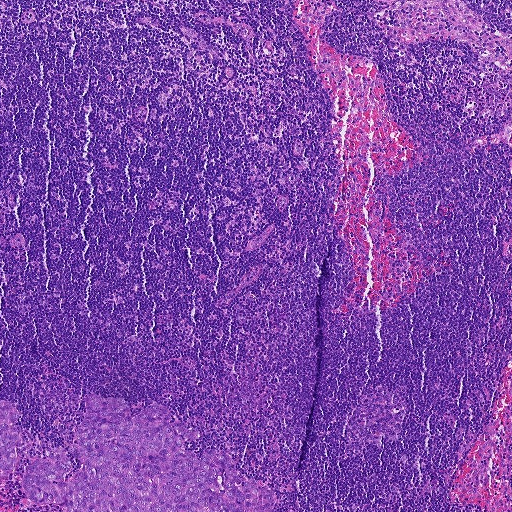
H&E-stained section of a sentinel lymph node (breast cancer), from a whole-slide image, viewed at about 5×: the field is about 0.93 mm across.
Question: Does this lymph node field contain metastatic tumour?
Answer: Yes.
Outlines of two tumour regions, largest first (closed clockwise paths, crop pixels): region 1: (94, 394), (124, 398), (131, 419), (154, 403), (169, 408), (169, 423), (201, 435), (183, 436), (185, 449), (201, 459), (224, 450), (240, 478), (275, 491), (274, 507), (68, 511), (32, 505), (23, 484), (29, 459), (54, 448), (71, 461), (64, 481), (75, 476), (81, 464), (66, 450); region 2: (0, 400), (9, 401), (15, 406), (19, 412), (16, 420), (22, 434), (21, 441), (16, 447), (17, 456), (16, 470), (6, 481), (0, 481).
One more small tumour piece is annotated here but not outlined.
Tumour covers about 10% of the frame.